Question: 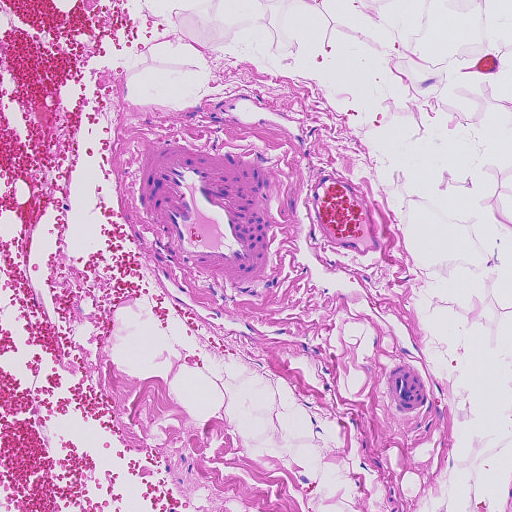
At roughly what magnification is this field shown?

Choices:
 (A) about 2.5×
 (B) about 10×
 (C) about 5×
 (D) about 40×
 (E) about 20×

Answer: (B) about 10×
A 0.46-mm field of an H&E-stained sentinel lymph node from a breast-cancer patient (whole-slide image), shown at about 10×.